Question: 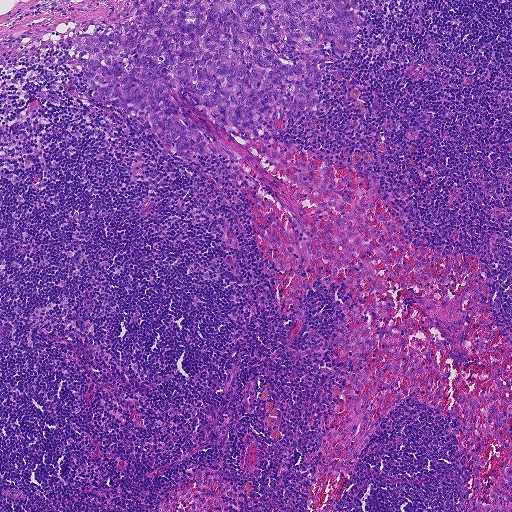
This is a crop of a whole-slide image: an H&E-stained breast-cancer sentinel lymph node section at roughly 5× magnification (the crop spans about 0.93 mm).
About how much of this crop is taken up by metastatic carcinoma?

Choices:
 (A) about 10% to 20%
 (B) about 5% or less
 (C) about 50% or more
 (D) about 25% to 45%
 (E) none: no tumour is outlined

Answer: (A) about 10% to 20%
About 10% of the field is tumour.
One metastatic tumour region; its boundary, reduced to 22 corners and listed clockwise: (357, 0), (369, 23), (346, 58), (319, 45), (306, 61), (326, 70), (313, 85), (320, 108), (276, 120), (270, 133), (227, 131), (169, 93), (233, 154), (190, 152), (188, 161), (145, 134), (151, 120), (95, 100), (71, 62), (80, 25), (119, 20), (132, 3).